Question: 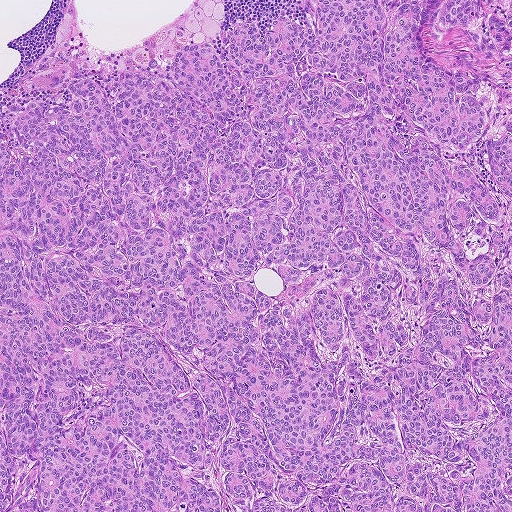
Lymph node section stained with H&E, from a whole-slide image of a breast-cancer sentinel node. Magnification about 5×, about 0.93 mm across the frame.
Estimate the proportion of this field that is metastatic tumour.

Choices:
 (A) about 5% or less
 (B) about 10% to 20%
 (C) about 50% or more
 (D) none: no tumour is outlined
 (E) about 25% to 45%

Answer: (C) about 50% or more
About 95% of the field is tumour.
The outlined metastatic tumour's edge, as a closed clockwise path of 17 points: (297, 0), (511, 0), (511, 511), (0, 511), (1, 108), (71, 104), (72, 74), (135, 71), (156, 56), (168, 65), (191, 41), (220, 53), (233, 23), (254, 20), (262, 34), (284, 14), (306, 28).